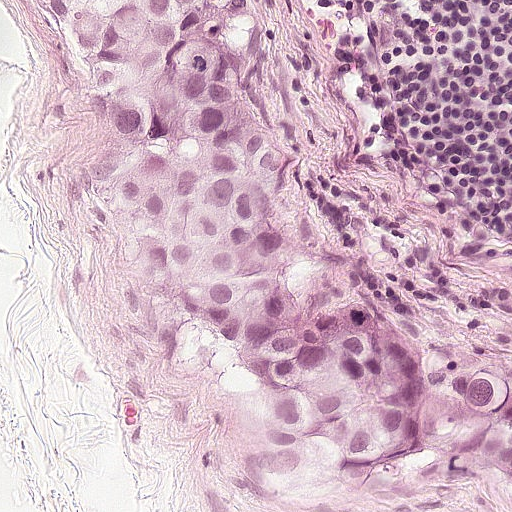
Lymph node section stained with H&E, from a whole-slide image of a breast-cancer sentinel node. Magnification about 20×, about 0.25 mm across the frame.
Metastatic tumour outline, simplified to 15 points and listed clockwise in crop pixels (x, y): (244, 0), (264, 62), (393, 301), (438, 346), (511, 371), (511, 510), (400, 485), (309, 434), (198, 393), (198, 382), (158, 356), (144, 330), (140, 250), (107, 132), (12, 4).
About 45% of this field is tumour.